Image:
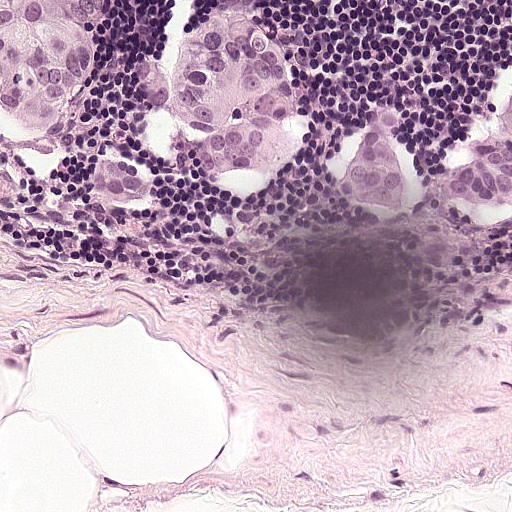
A 0.25-mm field of an H&E-stained sentinel lymph node from a breast-cancer patient (whole-slide image), shown at about 20×.
Question:
Does this lymph node field contain metastatic tumour?
Answer:
Yes.
Five metastatic tumour regions, each outlined as a closed clockwise path in crop pixels (x, y), largest first: region 1: (234, 8), (271, 24), (282, 40), (290, 77), (290, 155), (230, 175), (196, 162), (192, 146), (216, 133), (148, 106), (134, 77), (146, 49), (180, 58), (188, 50), (196, 22); region 2: (0, 0), (100, 0), (97, 32), (100, 56), (94, 101), (74, 120), (30, 133), (16, 132), (1, 118); region 3: (374, 107), (400, 107), (404, 112), (407, 112), (405, 124), (398, 134), (398, 140), (394, 141), (394, 164), (402, 186), (400, 208), (355, 206), (340, 200), (333, 194), (332, 188), (342, 174), (350, 170), (362, 152), (364, 134), (374, 114); region 4: (511, 102), (511, 206), (496, 213), (474, 214), (463, 206), (458, 206), (449, 198), (442, 196), (443, 180), (450, 178), (450, 174), (458, 168), (463, 168), (474, 154), (479, 152), (490, 130); region 5: (118, 154), (120, 158), (128, 160), (134, 160), (137, 166), (142, 168), (143, 172), (153, 178), (153, 185), (150, 198), (143, 204), (136, 204), (116, 200), (99, 194), (92, 189), (90, 182), (95, 168), (103, 160).
Tumour covers about 15% of the frame.